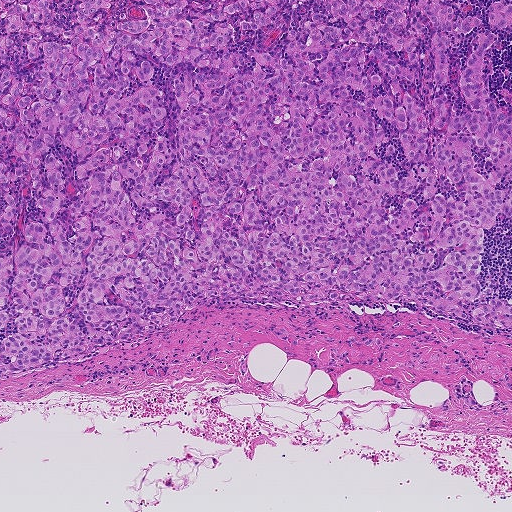
Lymph node section stained with H&E, from a whole-slide image of a breast-cancer sentinel node. Magnification about 5×, about 0.93 mm across the frame.
Question: Does this lymph node field contain metastatic tumour?
Answer: Yes.
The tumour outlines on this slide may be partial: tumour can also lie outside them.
The outlined metastatic tumour's edge, as a closed clockwise path of 22 points: (0, 0), (408, 0), (412, 15), (441, 0), (453, 21), (481, 20), (448, 35), (452, 116), (489, 5), (511, 4), (482, 65), (511, 117), (511, 218), (484, 230), (480, 295), (463, 301), (474, 308), (511, 302), (511, 326), (214, 297), (29, 371), (0, 355).
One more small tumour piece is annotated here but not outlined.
The annotated tumour makes up about 60% of the crop.